Image:
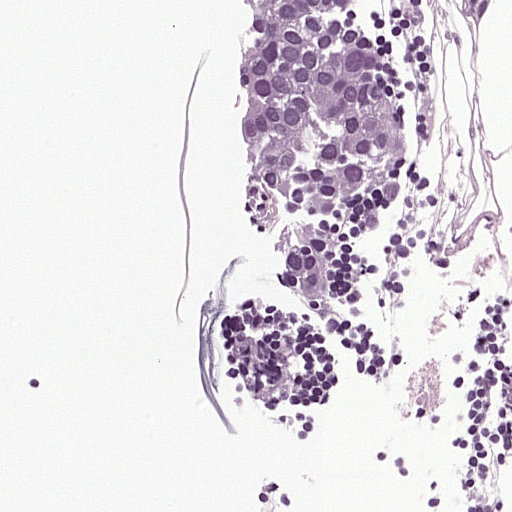
A 0.25-mm field of an H&E-stained sentinel lymph node from a breast-cancer patient (whole-slide image), shown at about 20×.
Question:
Which parts of this field are metastatic tumour? Answer with the outline of each region, in pixels.
Answer:
Metastatic tumour outline, simplified to 11 points and listed clockwise in crop pixels (x, y): (245, 0), (354, 0), (388, 77), (397, 120), (394, 162), (338, 234), (334, 278), (304, 308), (276, 266), (245, 179), (226, 84).
The annotated tumour makes up about 15% of the crop.